Question: 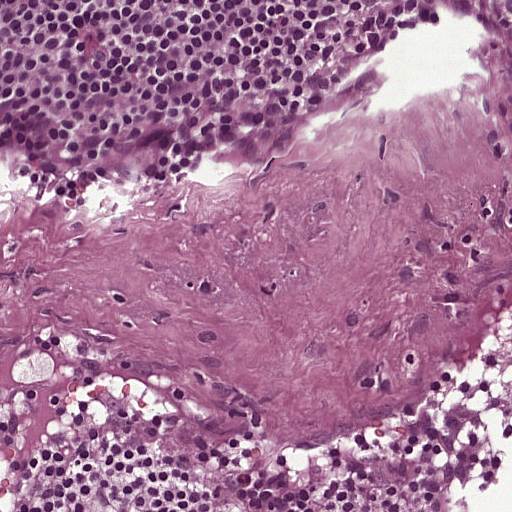
At roughly what magnification is this field shown?

Choices:
 (A) about 20×
 (B) about 40×
 (C) about 10×
 (D) about 2.5×
 (E) about 5×

Answer: (A) about 20×
A 0.25-mm field of an H&E-stained sentinel lymph node from a breast-cancer patient (whole-slide image), shown at about 20×.